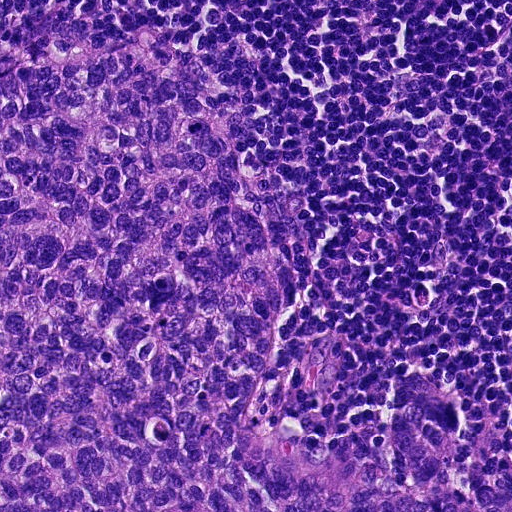
Lymph node section stained with H&E, from a whole-slide image of a breast-cancer sentinel node. Magnification about 20×, about 0.23 mm across the frame.
The outlined metastatic tumour's edge, as a closed clockwise path of 16 points: (66, 8), (119, 30), (180, 34), (228, 70), (318, 210), (322, 266), (296, 316), (286, 372), (298, 426), (354, 433), (384, 384), (436, 360), (511, 443), (511, 511), (0, 511), (0, 38).
About 60% of this field is tumour.